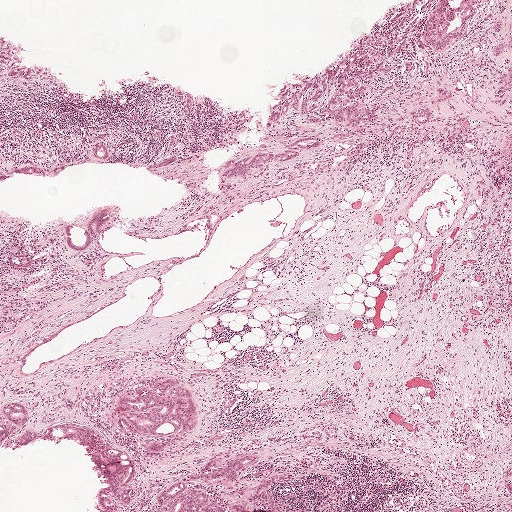
H&E-stained section of a sentinel lymph node (breast cancer), from a whole-slide image, viewed at about 2.5×: the field is about 2.0 mm across.
Question: Show where the tumour is in this image.
Answer: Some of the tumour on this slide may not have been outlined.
Tumour region outline (a closed clockwise path, crop pixels): (173, 377), (178, 378), (181, 386), (187, 388), (192, 395), (196, 413), (196, 426), (188, 432), (165, 435), (136, 435), (122, 431), (113, 414), (119, 396), (127, 390).
Under 5% of the image area is annotated as tumour.